Image:
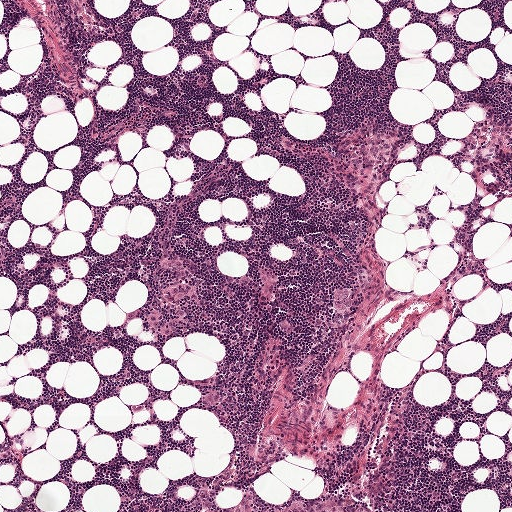
This is a crop of a whole-slide image: an H&E-stained breast-cancer sentinel lymph node section at roughly 5× magnification (the crop spans about 1 mm).
Question:
Is there metastatic carcinoma in this field?
Answer:
Yes.
Boundaries of five metastatic tumour regions, simplified and listed clockwise, largest first: region 1: (164, 250), (172, 250), (184, 262), (190, 278), (195, 285), (195, 293), (186, 303), (188, 316), (175, 333), (158, 332), (151, 329), (146, 320), (129, 321), (127, 319), (129, 312), (148, 314), (164, 306), (163, 293), (166, 289), (178, 284), (175, 275), (162, 273), (157, 268), (158, 255); region 2: (339, 494), (349, 494), (356, 501), (358, 502), (362, 505), (366, 507), (370, 507), (376, 510), (378, 510), (380, 511), (268, 511), (269, 508), (277, 506), (281, 503), (309, 504), (302, 506), (309, 506), (321, 500), (331, 496), (335, 496); region 3: (244, 489), (252, 489), (255, 491), (256, 494), (256, 511), (202, 511), (201, 509), (201, 507), (200, 505), (200, 493), (202, 493), (209, 498), (216, 502), (216, 505), (217, 507), (228, 506), (232, 503), (240, 492); region 4: (340, 288), (347, 288), (351, 290), (353, 305), (347, 320), (336, 325), (331, 321), (331, 315), (335, 309), (335, 295); region 5: (214, 392), (221, 395), (223, 397), (222, 403), (214, 407), (205, 407), (202, 404), (202, 396), (206, 393).
Under 5% of this field is tumour.